Image:
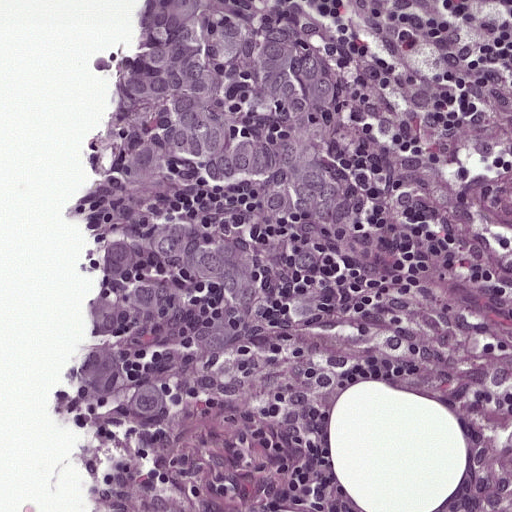
This is a crop of a whole-slide image: an H&E-stained breast-cancer sentinel lymph node section at roughly 20× magnification (the crop spans about 0.25 mm).
Question:
Describe where the metastatic carcinoma lies in this crop.
Answer:
Three metastatic tumour regions, each outlined as a closed clockwise path in crop pixels (x, y), largest first: region 1: (146, 0), (209, 0), (244, 24), (294, 33), (330, 72), (338, 97), (328, 149), (350, 194), (352, 226), (274, 215), (268, 180), (216, 178), (176, 152), (146, 172), (120, 176), (106, 162), (174, 130), (160, 97), (108, 90), (89, 73), (107, 48), (140, 46); region 2: (155, 218), (182, 220), (206, 232), (257, 282), (262, 294), (259, 307), (214, 281), (188, 278), (164, 266), (154, 242); region 3: (112, 239), (126, 242), (134, 256), (128, 270), (105, 280), (102, 297), (154, 276), (173, 306), (152, 317), (112, 330), (88, 332), (86, 303), (96, 284), (104, 256).
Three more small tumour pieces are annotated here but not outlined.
About 20% of the image area is annotated as tumour.